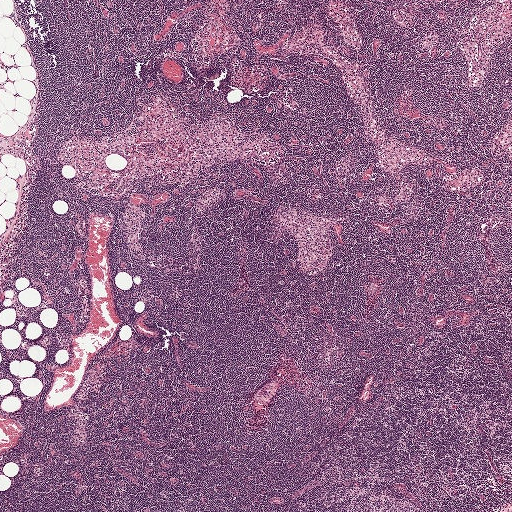
Lymph node section stained with H&E, from a whole-slide image of a breast-cancer sentinel node. Magnification about 2.5×, about 2.0 mm across the frame.